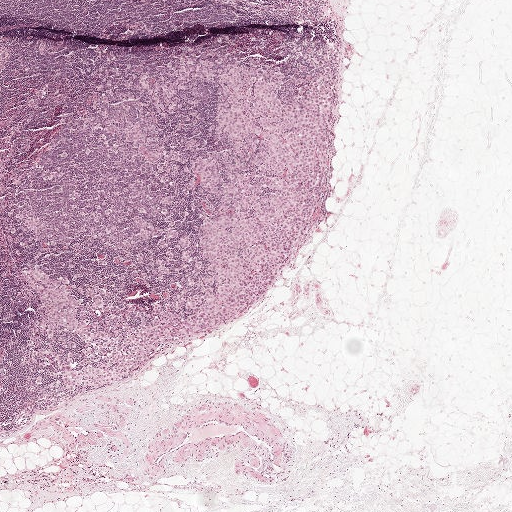
Lymph node section stained with H&E, from a whole-slide image of a breast-cancer sentinel node. Magnification about 2.5×, about 2.0 mm across the frame.
Metastatic tumour is annotated in this field.
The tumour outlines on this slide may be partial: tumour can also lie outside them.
Tumour region outline (a closed clockwise path, crop pixels): (220, 56), (294, 77), (310, 59), (335, 57), (318, 217), (253, 312), (169, 347), (119, 384), (72, 395), (59, 366), (35, 349), (40, 310), (8, 237), (18, 173), (95, 112), (100, 71).
The annotated tumour makes up about 30% of the crop.